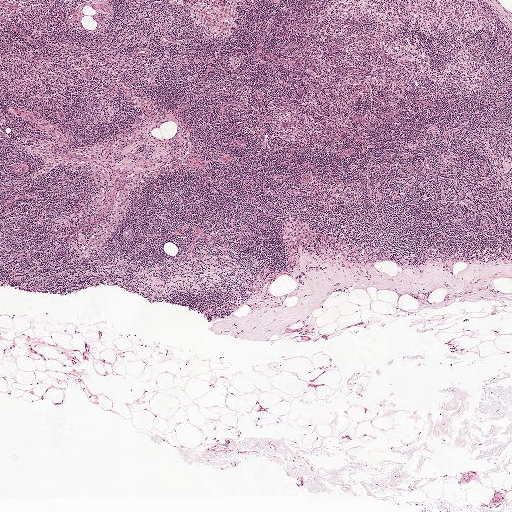
Lymph node section stained with H&E, from a whole-slide image of a breast-cancer sentinel node. Magnification about 2.5×, about 2.0 mm across the frame.
Question: Is any metastatic breast cancer visible in this crop?
Answer: Yes.
The outlined metastatic tumour's edge, as a closed clockwise path of 7 points: (0, 0), (80, 0), (56, 8), (48, 14), (33, 35), (13, 45), (1, 56).
Under 5% of the image area is annotated as tumour.